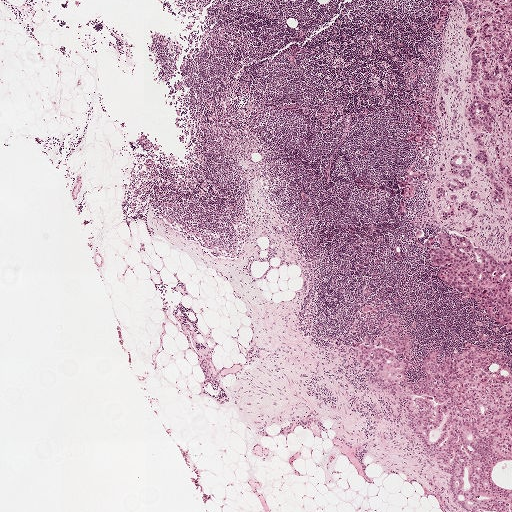
Lymph node section stained with H&E, from a whole-slide image of a breast-cancer sentinel node. Magnification about 2.5×, about 2.0 mm across the frame.
This field holds annotated metastatic tumour.
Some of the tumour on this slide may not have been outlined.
Boundaries of eight metastatic tumour regions, simplified and listed clockwise, largest first: region 1: (394, 329), (407, 333), (412, 364), (406, 383), (413, 383), (424, 374), (431, 349), (442, 360), (461, 352), (465, 342), (499, 346), (511, 370), (511, 511), (464, 511), (444, 469), (412, 438), (394, 397), (368, 386), (368, 373), (354, 358), (360, 343), (376, 345); region 2: (434, 0), (511, 0), (511, 108), (497, 100), (490, 101), (496, 125), (486, 133), (487, 166), (475, 161), (478, 149), (463, 122), (472, 93), (467, 83), (470, 62), (462, 10), (459, 3), (451, 2), (447, 29), (438, 33), (432, 27), (438, 6); region 3: (450, 230), (463, 235), (494, 259), (503, 261), (507, 259), (510, 250), (506, 242), (511, 231), (511, 334), (502, 329), (490, 315), (478, 310), (473, 299), (463, 303), (459, 294), (445, 286), (436, 273), (437, 269), (431, 266), (430, 252), (424, 245), (430, 233); region 4: (461, 153), (468, 157), (471, 171), (468, 180), (463, 181), (467, 187), (460, 192), (450, 190), (445, 200), (437, 200), (432, 190), (439, 187), (446, 186), (447, 183), (454, 179), (449, 162), (454, 154); region 5: (422, 104), (426, 105), (430, 108), (431, 114), (426, 118), (426, 124), (429, 135), (433, 140), (433, 145), (432, 150), (429, 151), (423, 151), (418, 150), (417, 148), (418, 144), (407, 140), (410, 133), (422, 128), (412, 123), (416, 116), (413, 108), (413, 106), (419, 106), (420, 109); region 6: (413, 167), (416, 170), (427, 173), (431, 184), (429, 186), (425, 185), (418, 178), (415, 177), (413, 185), (415, 191), (414, 196), (411, 199), (405, 200), (405, 211), (402, 216), (400, 216), (396, 215), (396, 213), (400, 204), (408, 190), (407, 184), (403, 181), (405, 174); region 7: (489, 167), (493, 168), (503, 186), (505, 197), (502, 205), (495, 204), (492, 185), (484, 175), (486, 169); region 8: (454, 193), (460, 201), (468, 201), (473, 203), (479, 210), (479, 214), (473, 216), (468, 212), (459, 213), (454, 202), (449, 199), (450, 194).
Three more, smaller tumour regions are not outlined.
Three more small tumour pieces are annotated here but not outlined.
The annotated tumour makes up about 10% of the crop.